Question: 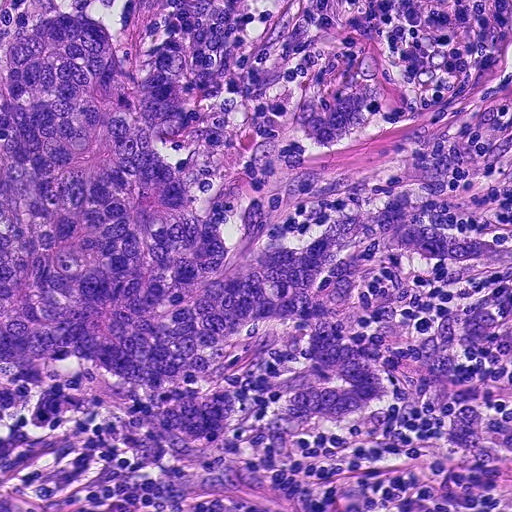
H&E-stained section of a sentinel lymph node (breast cancer), from a whole-slide image, viewed at about 20×: the field is about 0.23 mm across.
Estimate the proportion of this field that is metastatic tumour.

Choices:
 (A) about 50% or more
 (B) about 25% to 45%
 (C) about 5% or less
 (D) about 10% to 20%
 (E) none: no tumour is outlined

Answer: (B) about 25% to 45%
About 45% of the field is tumour.
The outlined metastatic tumour's edge, as a closed clockwise path of 22 points: (0, 0), (94, 8), (151, 72), (190, 70), (202, 108), (180, 139), (200, 177), (296, 242), (356, 228), (383, 192), (422, 196), (448, 227), (511, 247), (356, 276), (338, 314), (392, 372), (394, 407), (342, 430), (304, 423), (196, 444), (98, 378), (0, 373).